H&E-stained section of a sentinel lymph node (breast cancer), from a whole-slide image, viewed at about 2.5×: the field is about 1.9 mm across.
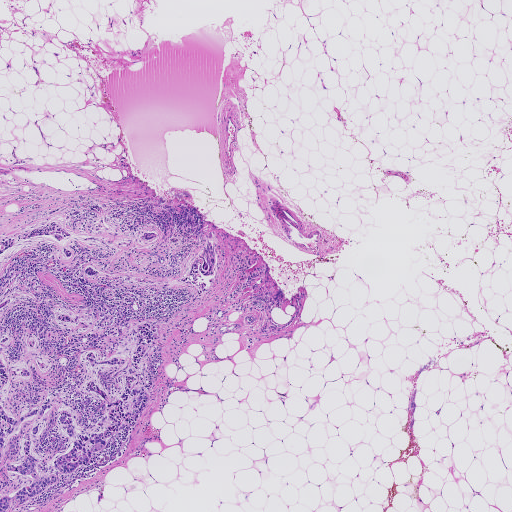
Outlines of the eight largest metastatic tumour regions, each a closed clockwise path in crop pixels (x, y), largest first: region 1: (159, 323), (144, 362), (150, 397), (140, 417), (89, 464), (0, 511), (0, 332), (10, 332), (11, 359), (23, 354), (25, 333), (39, 335), (54, 361), (49, 400), (88, 428), (107, 411), (94, 394), (81, 392), (84, 348), (129, 357), (137, 325); region 2: (181, 203), (187, 203), (200, 210), (204, 225), (197, 238), (185, 238), (176, 233), (165, 236), (152, 220), (156, 211), (161, 211), (165, 204), (172, 205), (179, 212), (181, 209), (177, 204); region 3: (211, 239), (214, 240), (218, 249), (218, 264), (216, 278), (205, 293), (196, 301), (192, 302), (196, 292), (191, 286), (176, 282), (176, 279), (186, 274), (193, 258); region 4: (49, 222), (62, 222), (73, 235), (63, 241), (66, 247), (71, 250), (72, 256), (68, 259), (59, 252), (59, 245), (54, 240), (40, 237), (33, 237), (19, 243), (1, 254), (0, 259), (0, 238); region 5: (64, 310), (77, 314), (78, 319), (75, 323), (62, 324), (55, 320), (56, 313); region 6: (87, 265), (92, 265), (99, 268), (101, 274), (98, 276), (91, 277), (85, 276), (82, 270); region 7: (149, 231), (157, 231), (157, 235), (155, 239), (147, 241), (141, 240), (140, 236), (144, 232); region 8: (75, 210), (81, 212), (77, 216), (67, 219), (65, 218), (68, 214).
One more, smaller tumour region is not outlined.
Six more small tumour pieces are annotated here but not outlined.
About 10% of this field is tumour.